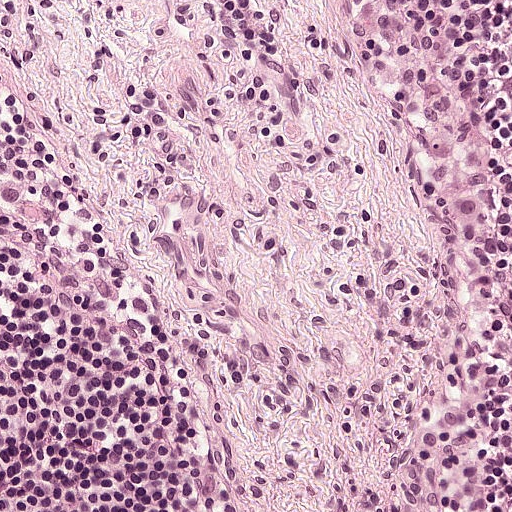
A 0.25-mm field of an H&E-stained sentinel lymph node from a breast-cancer patient (whole-slide image), shown at about 20×.